Lymph node section stained with H&E, from a whole-slide image of a breast-cancer sentinel node. Magnification about 2.5×, about 2.0 mm across the frame.
Image:
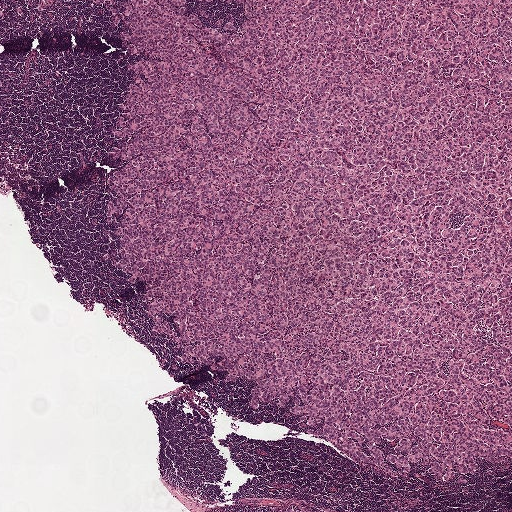
Question:
Where is the metastatic tumour in this field?
Answer:
One metastatic tumour region; its boundary, reduced to 22 corners and listed clockwise: (79, 0), (511, 0), (511, 467), (485, 464), (461, 486), (420, 467), (402, 481), (364, 470), (296, 428), (291, 401), (284, 413), (249, 413), (244, 375), (228, 386), (224, 374), (178, 367), (144, 316), (145, 287), (123, 280), (101, 213), (127, 77), (117, 27).
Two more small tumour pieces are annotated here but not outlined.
Tumour covers about 65% of the frame.